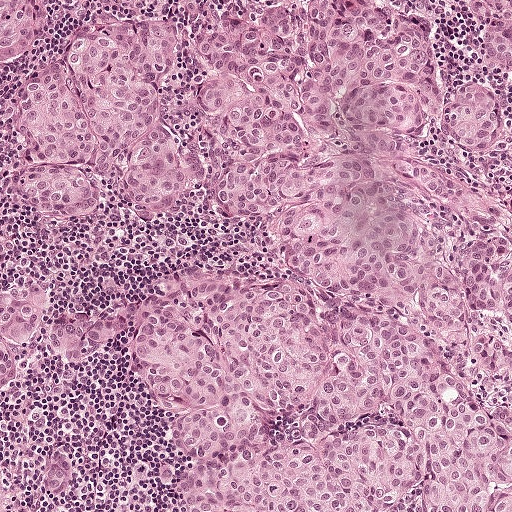
A 0.5-mm field of an H&E-stained sentinel lymph node from a breast-cancer patient (whole-slide image), shown at about 10×.
This field holds annotated metastatic tumour.
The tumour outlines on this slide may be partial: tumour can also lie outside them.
Boundaries of four metastatic tumour regions, simplified and listed clockwise, largest first: region 1: (391, 0), (425, 10), (449, 75), (468, 83), (468, 4), (511, 0), (511, 511), (176, 511), (150, 475), (156, 430), (133, 371), (118, 354), (64, 358), (53, 329), (243, 262), (264, 225), (166, 202), (143, 229), (103, 201), (92, 228), (48, 218), (11, 188), (20, 82), (94, 7); region 2: (0, 228), (6, 233), (10, 244), (9, 290), (11, 297), (26, 294), (51, 284), (59, 286), (43, 328), (41, 341), (25, 360), (25, 374), (14, 384), (0, 387); region 3: (0, 0), (44, 0), (48, 41), (38, 49), (25, 50), (22, 57), (6, 60), (1, 63); region 4: (0, 460), (9, 472), (18, 498), (24, 506), (35, 511), (0, 511).
The annotated tumour makes up about 80% of the crop.